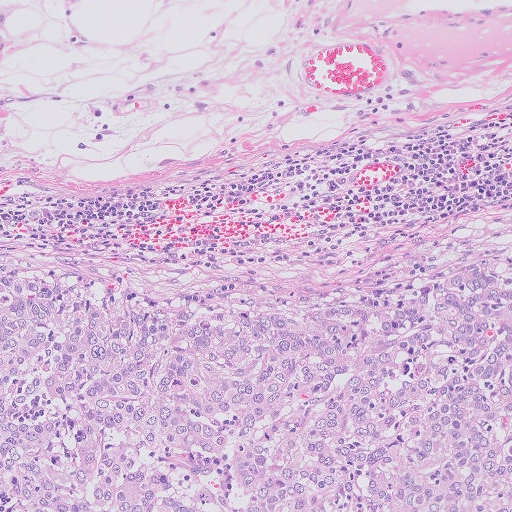
A 0.51-mm field of an H&E-stained sentinel lymph node from a breast-cancer patient (whole-slide image), shown at about 10×.
Tumour region outline (a closed clockwise path, crop pixels): (0, 262), (122, 278), (510, 269), (511, 511), (0, 511).
The annotated tumour makes up about 45% of the crop.